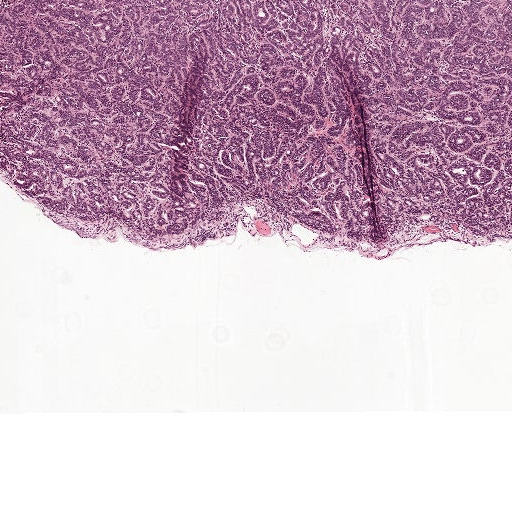
Lymph node section stained with H&E, from a whole-slide image of a breast-cancer sentinel node. Magnification about 2.5×, about 2.0 mm across the frame.
One metastatic tumour region; its boundary, reduced to 16 corners and listed clockwise: (5, 0), (511, 0), (511, 233), (447, 219), (386, 242), (369, 120), (341, 67), (362, 147), (365, 238), (316, 230), (256, 199), (148, 242), (121, 221), (93, 225), (16, 190), (0, 174).
About 45% of this field is tumour.